Question: 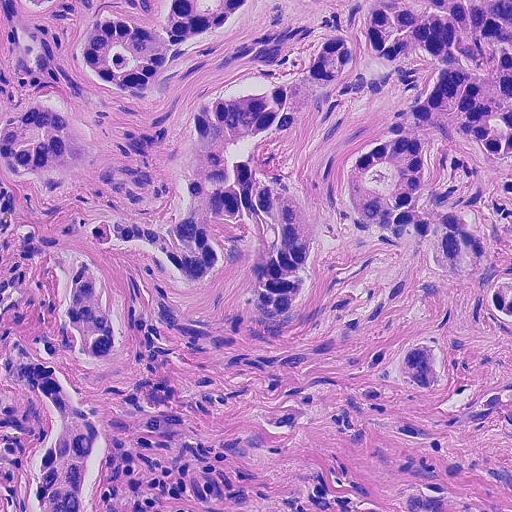
This is a crop of a whole-slide image: an H&E-stained breast-cancer sentinel lymph node section at roughly 20× magnification (the crop spans about 0.23 mm).
Estimate the proportion of this field that is metastatic tumour.

Choices:
 (A) about 5% or less
 (B) none: no tumour is outlined
 (C) about 50% or more
 (D) about 10% to 20%
 (E) about 25% to 45%

Answer: (C) about 50% or more
About 70% of the field is tumour.
One metastatic tumour region; its boundary, reduced to 24 corners and listed clockwise: (0, 0), (511, 0), (511, 337), (462, 334), (466, 402), (401, 403), (382, 376), (466, 290), (408, 252), (346, 254), (282, 354), (247, 360), (176, 351), (124, 295), (129, 363), (98, 377), (63, 364), (104, 418), (85, 511), (27, 511), (46, 420), (0, 367), (0, 325), (28, 288).